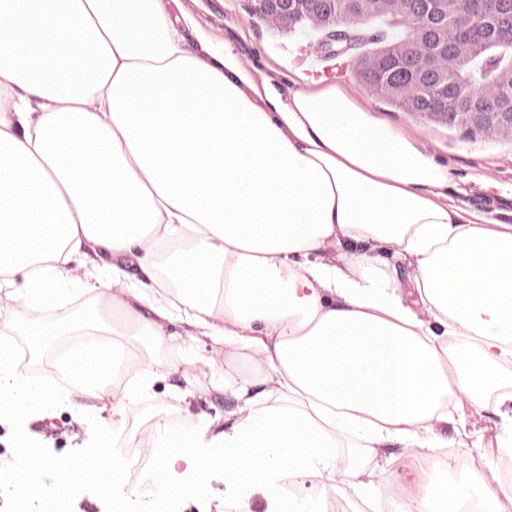
This is a crop of a whole-slide image: an H&E-stained breast-cancer sentinel lymph node section at roughly 20× magnification (the crop spans about 0.25 mm).
The outlined metastatic tumour's edge, as a closed clockwise path of 6 points: (227, 0), (511, 0), (511, 147), (401, 116), (332, 84), (278, 52).
About 10% of this field is tumour.